This is a crop of a whole-slide image: an H&E-stained breast-cancer sentinel lymph node section at roughly 20× magnification (the crop spans about 0.25 mm).
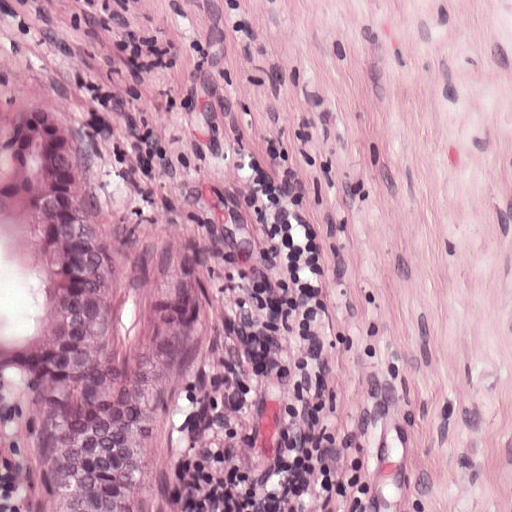
One metastatic tumour region; its boundary, reduced to 6 corners and listed clockwise: (0, 20), (176, 116), (233, 223), (247, 344), (211, 511), (0, 511).
The annotated tumour makes up about 35% of the crop.